Lymph node section stained with H&E, from a whole-slide image of a breast-cancer sentinel node. Magnification about 2.5×, about 2.0 mm across the frame.
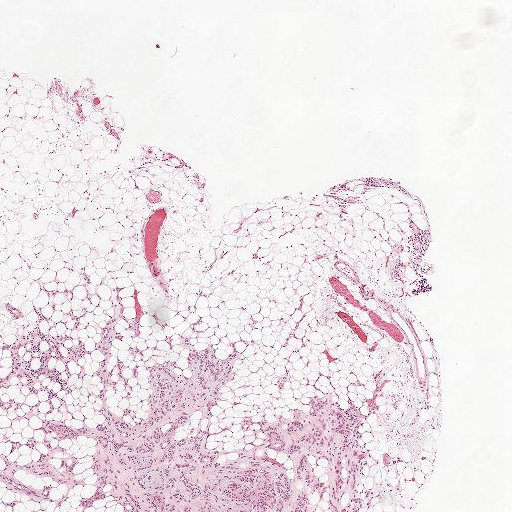
Six metastatic tumour regions, each outlined as a closed clockwise path in crop pixels (x, y), largest first: region 1: (112, 303), (140, 335), (115, 324), (123, 339), (107, 368), (119, 357), (133, 391), (126, 400), (118, 381), (108, 404), (140, 417), (146, 367), (173, 360), (175, 374), (190, 377), (178, 343), (199, 315), (196, 348), (223, 357), (238, 346), (208, 426), (215, 464), (253, 438), (242, 418), (275, 422), (323, 397), (352, 414), (371, 452), (359, 511), (0, 511), (0, 454), (38, 458), (5, 450), (40, 440), (31, 430), (43, 422), (103, 423), (92, 374), (104, 357), (93, 344); region 2: (32, 305), (41, 308), (44, 336), (70, 334), (63, 347), (84, 340), (91, 353), (80, 360), (86, 370), (80, 380), (75, 361), (69, 362), (68, 377), (55, 358), (48, 360), (72, 388), (60, 413), (52, 398), (49, 415), (50, 404), (43, 401), (38, 418), (26, 421), (21, 417), (38, 402), (36, 395), (19, 387), (18, 376), (0, 388), (0, 377), (8, 376), (13, 363), (0, 346), (34, 328); region 3: (0, 397), (4, 401), (7, 401), (10, 397), (11, 397), (18, 401), (21, 404), (21, 406), (18, 409), (10, 408), (5, 410), (0, 410); region 4: (280, 376), (286, 377), (286, 382), (283, 385), (285, 388), (280, 391), (278, 391), (277, 386), (274, 384); region 5: (135, 345), (138, 348), (143, 351), (144, 356), (142, 356), (128, 353), (128, 349), (131, 347), (135, 346); region 6: (136, 365), (138, 365), (139, 366), (139, 367), (137, 370), (138, 378), (134, 380), (132, 380), (132, 374), (131, 368).
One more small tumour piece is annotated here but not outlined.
The annotated tumour makes up about 15% of the crop.